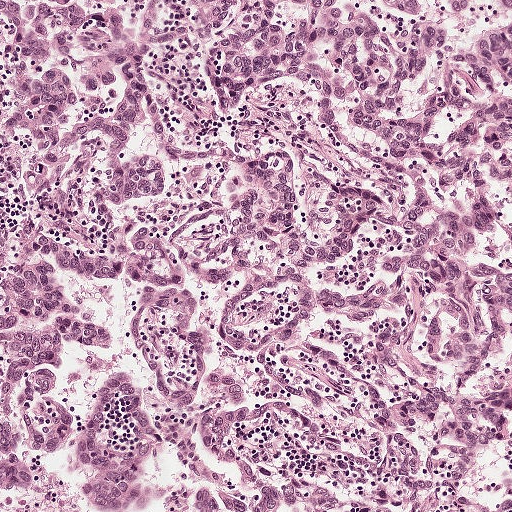
Lymph node section stained with H&E, from a whole-slide image of a breast-cancer sentinel node. Magnification about 10×, about 0.5 mm across the frame.
Metastatic tumour is annotated in this field.
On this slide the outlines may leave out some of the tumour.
Metastatic tumour outline, simplified to 22 points and listed clockwise in crop pixels (x, y): (511, 0), (511, 416), (482, 444), (355, 432), (210, 360), (205, 296), (169, 244), (169, 228), (208, 176), (260, 147), (281, 148), (300, 218), (318, 240), (345, 228), (358, 197), (395, 196), (386, 173), (318, 136), (274, 92), (220, 123), (210, 63), (181, 1).
About 45% of the image area is annotated as tumour.